Question: 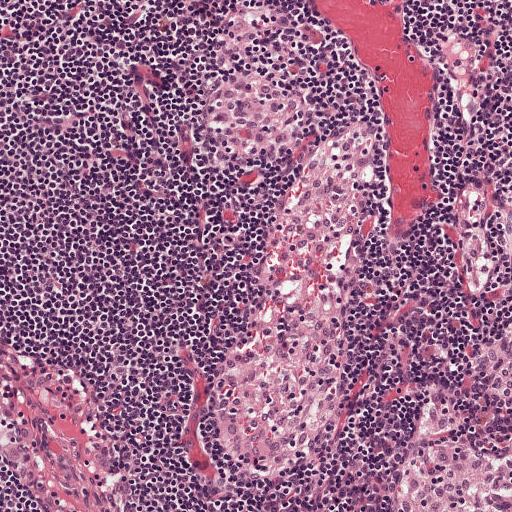
About what magnification does this crop show?

Choices:
 (A) about 40×
 (B) about 2.5×
 (C) about 5×
 (D) about 10×
 (E) about 20×

Answer: (D) about 10×
This is a crop of a whole-slide image: an H&E-stained breast-cancer sentinel lymph node section at roughly 10× magnification (the crop spans about 0.5 mm).